Question: 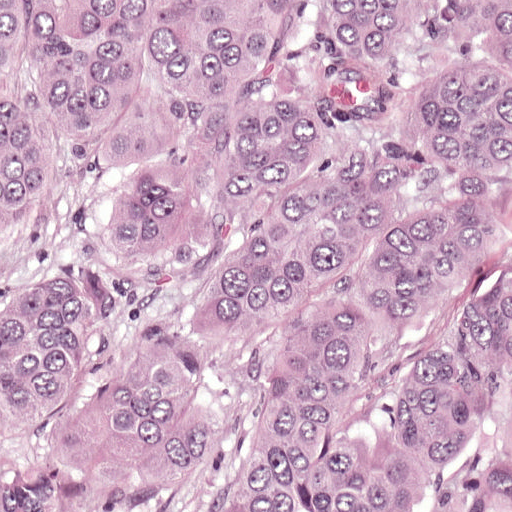
This is a crop of a whole-slide image: an H&E-stained breast-cancer sentinel lymph node section at roughly 20× magnification (the crop spans about 0.25 mm).
Estimate the proportion of this field that is metastatic tumour.

Choices:
 (A) about 25% to 45%
 (B) about 5% or less
 (C) about 10% to 20%
 (D) about 50% or more
 (E) none: no tumour is outlined

Answer: (D) about 50% or more
Over 95% of the field is tumour.
Metastatic tumour covers the whole field.